This is a crop of a whole-slide image: an H&E-stained breast-cancer sentinel lymph node section at roughly 10× magnification (the crop spans about 0.46 mm).
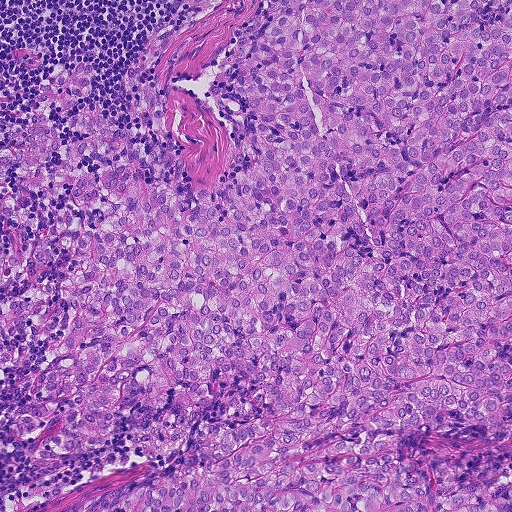
Tumour region outline (a closed clockwise path, crop pixels): (511, 0), (511, 511), (117, 511), (262, 403), (221, 371), (33, 457), (75, 310), (0, 366), (0, 299), (68, 248), (0, 285), (0, 238), (104, 210), (20, 184), (36, 90), (92, 66), (60, 146), (102, 114), (207, 205), (258, 152), (260, 9).
Tumour covers about 75% of the frame.